Question: 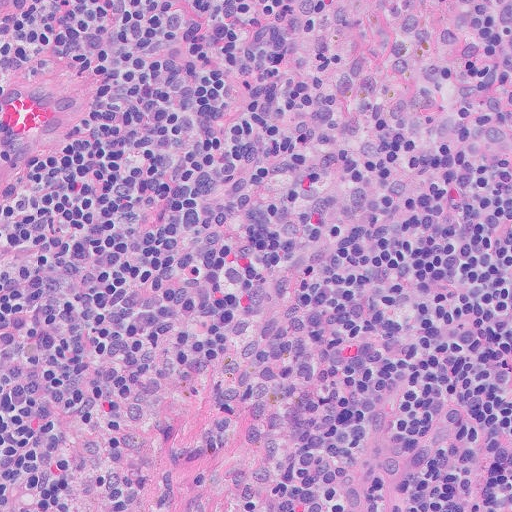
About what magnification does this crop show?

Choices:
 (A) about 40×
 (B) about 10×
 (C) about 20×
 (D) about 5×
 (E) about 2.5×

Answer: (C) about 20×
This is a crop of a whole-slide image: an H&E-stained breast-cancer sentinel lymph node section at roughly 20× magnification (the crop spans about 0.26 mm).